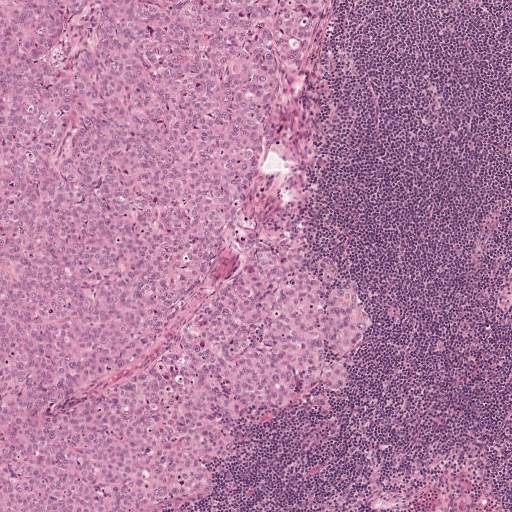
A 1-mm field of an H&E-stained sentinel lymph node from a breast-cancer patient (whole-slide image), shown at about 5×.
Question: Trace the edge of each tumour region in this crop, as (x, y) pixel points.
Answer: The outlined metastatic tumour's edge, as a closed clockwise path of 24 points: (0, 0), (329, 0), (256, 166), (248, 228), (305, 248), (308, 267), (320, 254), (333, 258), (360, 286), (373, 324), (346, 360), (353, 378), (328, 397), (331, 410), (308, 400), (320, 380), (297, 383), (280, 419), (237, 426), (239, 456), (209, 465), (217, 488), (184, 508), (0, 511).
Tumour covers about 55% of the frame.